Question: 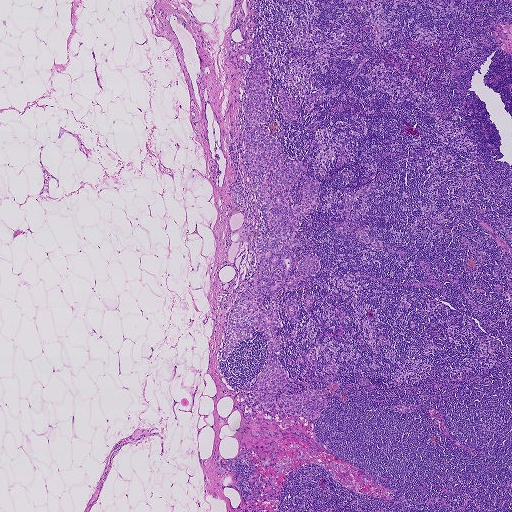
Which magnification is this H&E lymph node field most likely shown at?

Choices:
 (A) about 2.5×
 (B) about 5×
 (C) about 40×
 (D) about 20×
 (E) about 10×

Answer: (A) about 2.5×
H&E-stained section of a sentinel lymph node (breast cancer), from a whole-slide image, viewed at about 2.5×: the field is about 1.9 mm across.
One annotated tumour region covers about 5% of the frame and lies mostly in its right half.
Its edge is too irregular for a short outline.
Tumour covers about 5% of the frame.